Image:
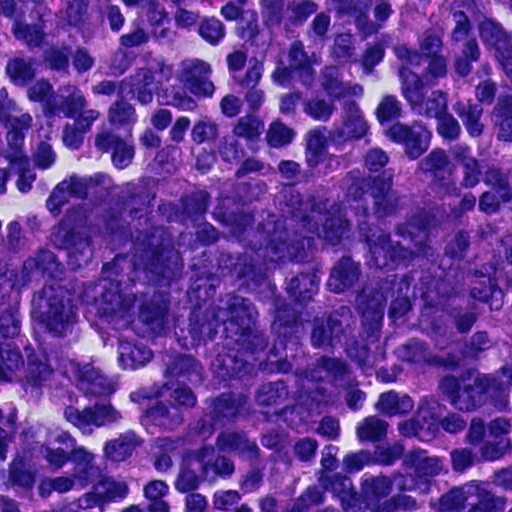
This is a crop of a whole-slide image: an H&E-stained breast-cancer sentinel lymph node section at roughly 40× magnification (the crop spans about 0.12 mm).
Question:
Outline the metastatic carcinoma in this image, as closed paths of (x, y) pixel coordinates.
Answer:
One metastatic tumour region; its boundary, reduced to 10 corners and listed clockwise: (305, 155), (407, 158), (511, 193), (509, 338), (416, 360), (276, 489), (0, 427), (0, 186), (39, 175), (136, 182).
Tumour covers about 50% of the frame.